Image:
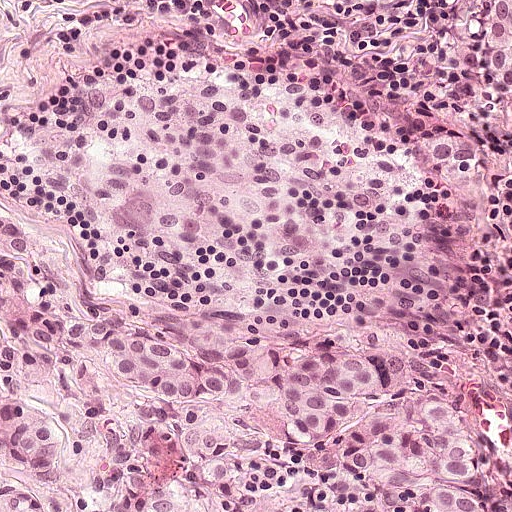
Lymph node section stained with H&E, from a whole-slide image of a breast-cancer sentinel node. Magnification about 20×, about 0.25 mm across the frame.
Question:
Does this lymph node field contain metastatic tumour?
Answer:
Yes.
Boundaries of two metastatic tumour regions, simplified and listed clockwise, largest first: region 1: (0, 201), (56, 226), (164, 302), (316, 319), (436, 349), (466, 380), (483, 511), (0, 511); region 2: (497, 0), (511, 0), (511, 145), (490, 139), (482, 119), (466, 100), (472, 62), (484, 38).
The annotated tumour makes up about 40% of the crop.